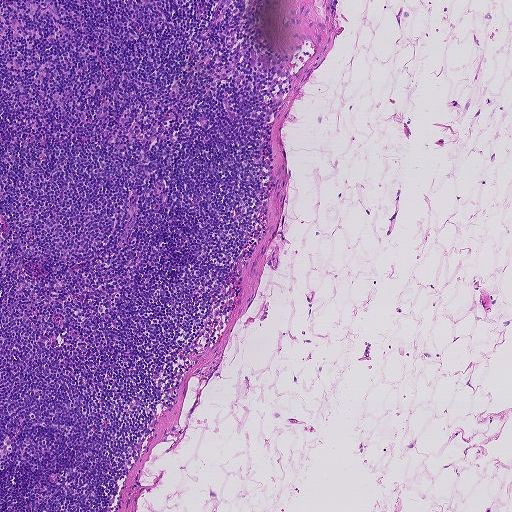
A 0.93-mm field of an H&E-stained sentinel lymph node from a breast-cancer patient (whole-slide image), shown at about 5×.
Question: Does this lymph node field contain metastatic tumour?
Answer: No. No metastatic tumour is outlined in this field.